Question: 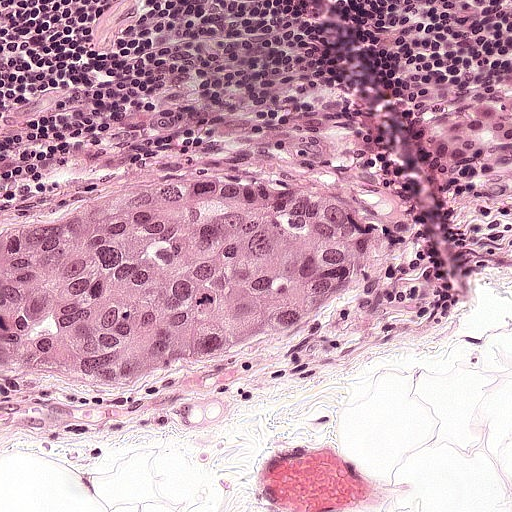
This is a crop of a whole-slide image: an H&E-stained breast-cancer sentinel lymph node section at roughly 20× magnification (the crop spans about 0.25 mm).
Roughly what share of this field is metastatic tumour?

Choices:
 (A) about 25% to 45%
 (B) none: no tumour is outlined
 (C) about 10% to 20%
 (D) about 50% or more
 (E) about 5% or less

Answer: (A) about 25% to 45%
About 30% of the field is tumour.
Metastatic tumour outline, simplified to 10 points and listed clockwise in crop pixels (x, y): (137, 172), (262, 183), (362, 217), (379, 244), (376, 276), (348, 320), (305, 354), (137, 419), (0, 405), (0, 211).